Question: 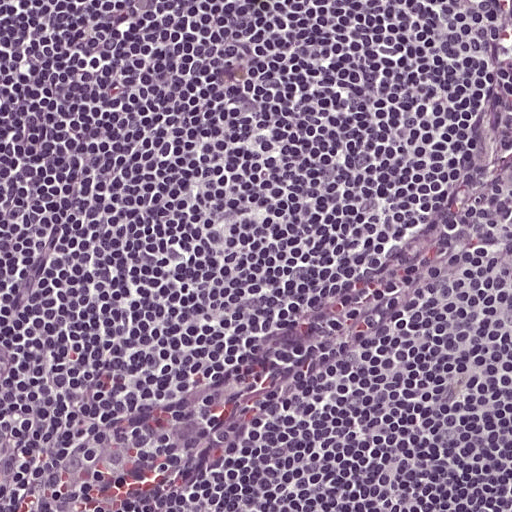
At roughly what magnification is this field shown?

Choices:
 (A) about 40×
 (B) about 5×
 (C) about 10×
 (D) about 20×
 (E) about 2.5×

Answer: (D) about 20×
H&E-stained section of a sentinel lymph node (breast cancer), from a whole-slide image, viewed at about 20×: the field is about 0.25 mm across.